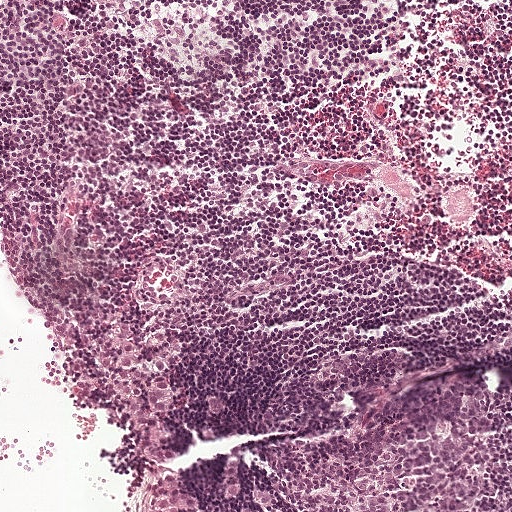
Lymph node section stained with H&E, from a whole-slide image of a breast-cancer sentinel node. Magnification about 10×, about 0.5 mm across the frame.
Metastatic tumour is annotated in this field.
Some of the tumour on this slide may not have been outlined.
Metastatic tumour outline, simplified to 14 points and listed clockwise in crop pixels (x, y): (146, 328), (158, 330), (168, 341), (163, 358), (168, 407), (161, 426), (149, 439), (141, 437), (134, 430), (119, 400), (102, 377), (98, 362), (104, 347), (135, 336).
The annotated tumour makes up under 5% of the crop.